A 2.0-mm field of an H&E-stained sentinel lymph node from a breast-cancer patient (whole-slide image), shown at about 2.5×.
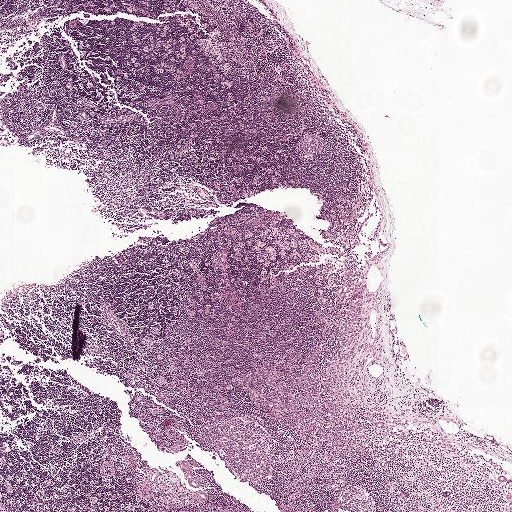
Question: Where is the metastatic tumour in this field? Give each region's outline as (x, y) pixel points.
Answer: Tumour region outline (a closed clockwise path, crop pixels): (349, 266), (367, 275), (372, 284), (363, 323), (336, 375), (334, 390), (381, 417), (387, 425), (386, 431), (378, 430), (345, 445), (336, 444), (323, 433), (287, 428), (241, 396), (236, 377), (250, 362), (294, 348), (310, 351), (327, 340), (338, 317), (343, 276).
Tumour covers about 5% of the frame.